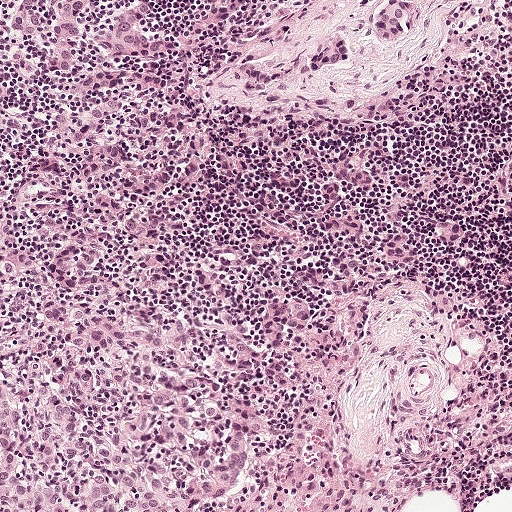
H&E-stained section of a sentinel lymph node (breast cancer), from a whole-slide image, viewed at about 10×: the field is about 0.5 mm across.
Boundaries of three metastatic tumour regions, simplified and listed clockwise, largest first: region 1: (96, 0), (100, 48), (115, 11), (155, 0), (164, 11), (146, 29), (203, 40), (196, 82), (214, 169), (183, 218), (170, 280), (206, 335), (202, 369), (229, 382), (234, 431), (252, 406), (256, 455), (234, 492), (184, 511), (0, 511), (0, 28), (24, 2); region 2: (342, 36), (349, 39), (352, 51), (351, 57), (343, 62), (329, 64), (312, 75), (302, 74), (300, 70), (302, 59), (308, 55), (320, 43); region 3: (390, 0), (402, 5), (405, 10), (405, 24), (407, 26), (407, 33), (396, 41), (391, 41), (379, 36), (374, 26), (374, 18), (377, 11).
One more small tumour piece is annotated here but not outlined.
The annotated tumour makes up about 40% of the crop.